Image:
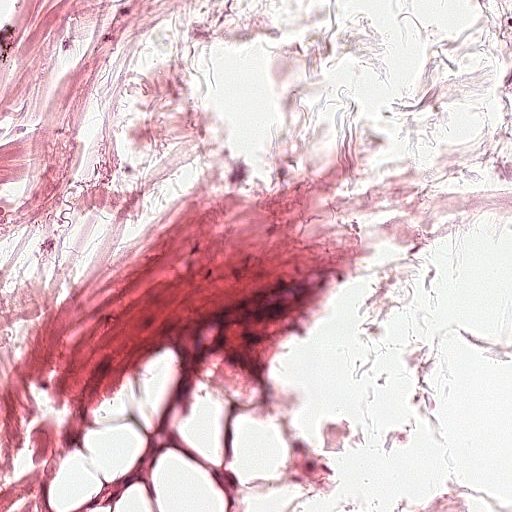
This is a crop of a whole-slide image: an H&E-stained breast-cancer sentinel lymph node section at roughly 20× magnification (the crop spans about 0.25 mm).
Question:
Is any metastatic breast cancer visible in this crop?
Answer:
No, this field holds no outlined metastasis.